Question: 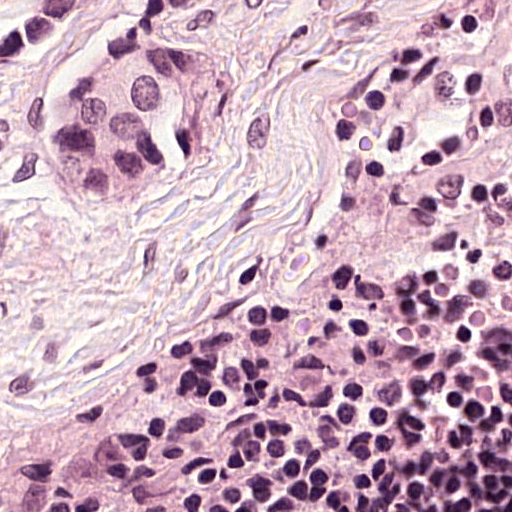
At roughly what magnification is this field shown?

Choices:
 (A) about 5×
 (B) about 2.5×
 (C) about 10×
 (D) about 40×
 (E) about 20×

Answer: (D) about 40×
A 0.12-mm field of an H&E-stained sentinel lymph node from a breast-cancer patient (whole-slide image), shown at about 40×.
The outlined metastatic tumour's edge, as a closed clockwise path of 15 points: (115, 38), (147, 59), (159, 59), (174, 77), (172, 132), (181, 140), (181, 171), (155, 200), (139, 205), (117, 205), (68, 181), (51, 142), (49, 110), (62, 83), (100, 59).
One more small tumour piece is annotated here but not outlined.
The annotated tumour makes up about 5% of the crop.